Image:
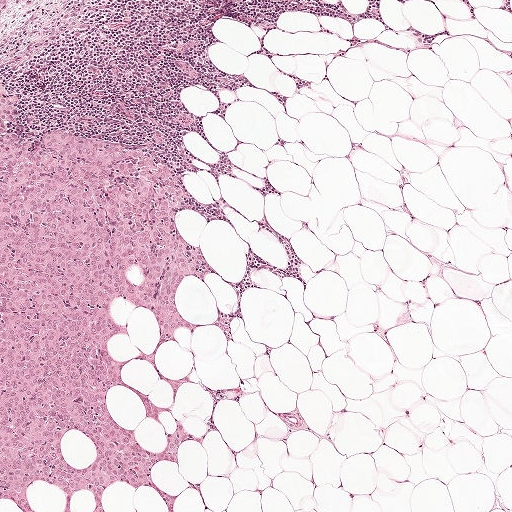
Lymph node section stained with H&E, from a whole-slide image of a breast-cancer sentinel node. Magnification about 5×, about 1 mm across the frame.
Question:
Where is the metastatic tumour in this field? Give each region's outline as (x, y) pixel points.
Answer:
Outlines of two tumour regions, largest first (closed clockwise paths, crop pixels): region 1: (0, 82), (19, 134), (127, 140), (177, 171), (177, 231), (217, 272), (176, 279), (174, 300), (194, 322), (233, 312), (232, 340), (177, 325), (154, 350), (192, 373), (172, 402), (132, 356), (160, 337), (156, 309), (110, 304), (120, 373), (170, 405), (147, 416), (107, 389), (140, 445), (161, 451), (179, 419), (200, 431), (207, 387), (225, 396), (215, 429), (150, 465), (177, 511), (113, 482), (108, 511), (80, 487), (67, 511), (43, 478), (40, 511), (0, 500); region 2: (0, 0), (35, 0), (24, 4), (16, 4), (5, 14), (0, 24).
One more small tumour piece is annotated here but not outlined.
About 20% of the image area is annotated as tumour.